H&E-stained section of a sentinel lymph node (breast cancer), from a whole-slide image, viewed at about 2.5×: the field is about 2.0 mm across.
Question: 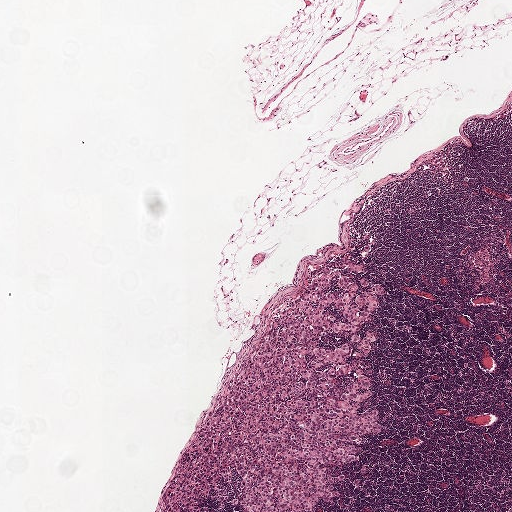
What fraction of the image area is metastatic tumour?

Choices:
 (A) about 25% to 45%
 (B) about 5% or less
 (C) about 10% to 20%
 (D) about 50% or more
 (E) none: no tumour is outlined

Answer: (C) about 10% to 20%
About 15% of the field is tumour.
The outlined metastatic tumour's edge, as a closed clockwise path of 24 points: (330, 261), (360, 261), (359, 277), (385, 294), (363, 326), (376, 337), (371, 353), (352, 353), (350, 361), (369, 380), (371, 397), (359, 410), (379, 411), (382, 431), (367, 438), (355, 463), (335, 468), (346, 476), (341, 497), (318, 501), (314, 511), (159, 511), (185, 441), (273, 316).